Question: 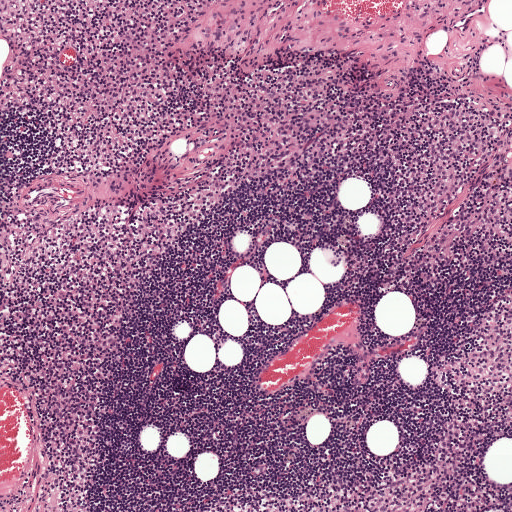
At roughly what magnification is this field shown?

Choices:
 (A) about 2.5×
 (B) about 10×
 (C) about 5×
 (D) about 40×
 (E) about 20×

Answer: (C) about 5×
A 1-mm field of an H&E-stained sentinel lymph node from a breast-cancer patient (whole-slide image), shown at about 5×.
Question: 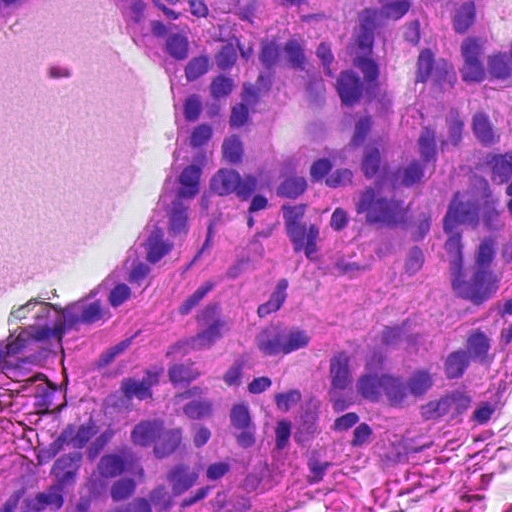
At roughly what magnification is this field shown?

Choices:
 (A) about 2.5×
 (B) about 40×
 (C) about 5×
 (D) about 10×
 (E) about 20×

Answer: (B) about 40×
This is a crop of a whole-slide image: an H&E-stained breast-cancer sentinel lymph node section at roughly 40× magnification (the crop spans about 0.12 mm).
Boundaries of three metastatic tumour regions, simplified and listed clockwise, largest first: region 1: (0, 0), (159, 0), (203, 46), (247, 43), (277, 26), (341, 53), (346, 19), (366, 0), (511, 0), (511, 87), (467, 97), (511, 125), (510, 283), (486, 305), (451, 310), (391, 272), (400, 237), (347, 219), (350, 186), (276, 216), (206, 210), (128, 312), (0, 376); region 2: (180, 360), (260, 409), (260, 449), (249, 482), (206, 511), (1, 511), (31, 452), (95, 405), (117, 380), (147, 364); region 3: (487, 322), (497, 341), (489, 367), (400, 414), (358, 408), (344, 410), (327, 404), (326, 356), (332, 342), (358, 348), (368, 363), (402, 370), (460, 334).
Tumour covers about 65% of the frame.
Question: 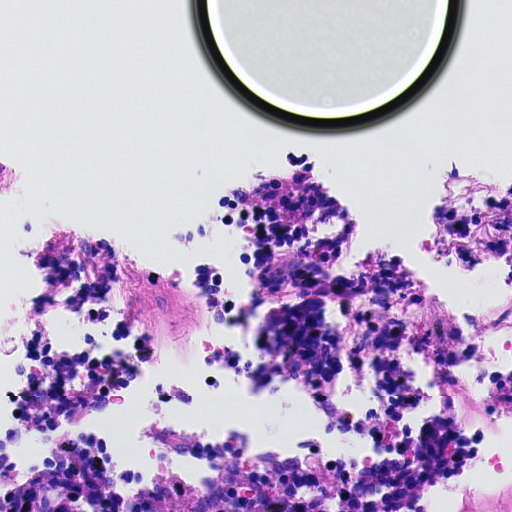
At roughly what magnification is this field shown?

Choices:
 (A) about 40×
 (B) about 10×
 (C) about 20×
 (D) about 2.5×
 (E) about 5×

Answer: (C) about 20×
H&E-stained section of a sentinel lymph node (breast cancer), from a whole-slide image, viewed at about 20×: the field is about 0.23 mm across.
Question: 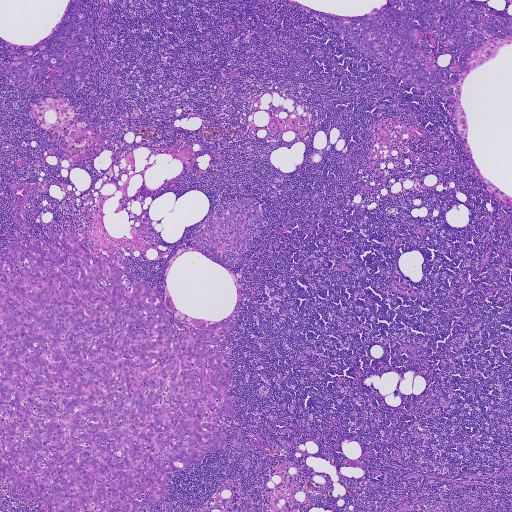
At roughly what magnification is this field shown?

Choices:
 (A) about 20×
 (B) about 40×
 (C) about 2.5×
 (D) about 10×
 (E) about 5×

Answer: (C) about 2.5×
This is a crop of a whole-slide image: an H&E-stained breast-cancer sentinel lymph node section at roughly 2.5× magnification (the crop spans about 1.9 mm).
One metastatic tumour region; its boundary, reduced to 20 corners and listed clockwise: (75, 235), (111, 276), (119, 268), (128, 291), (145, 281), (177, 334), (227, 324), (215, 350), (233, 369), (226, 444), (167, 473), (162, 502), (149, 491), (129, 511), (57, 511), (2, 477), (6, 247), (37, 239), (68, 256), (60, 240).
About 20% of this field is tumour.